H&E-stained section of a sentinel lymph node (breast cancer), from a whole-slide image, viewed at about 20×: the field is about 0.25 mm across.
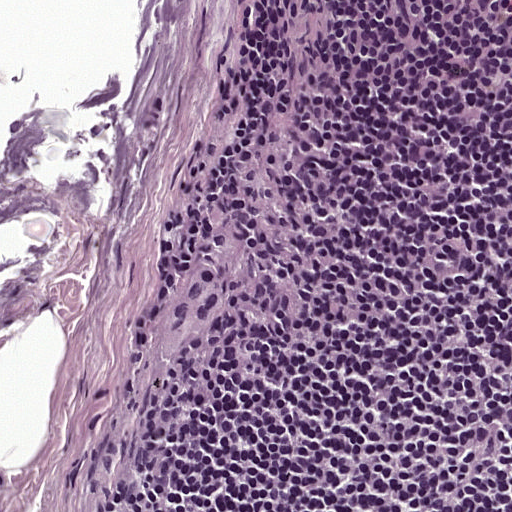
The outlined metastatic tumour's edge, as a closed clockwise path of 7 points: (210, 256), (224, 277), (224, 313), (178, 358), (144, 381), (152, 324), (176, 286).
The annotated tumour makes up under 5% of the crop.